Question: 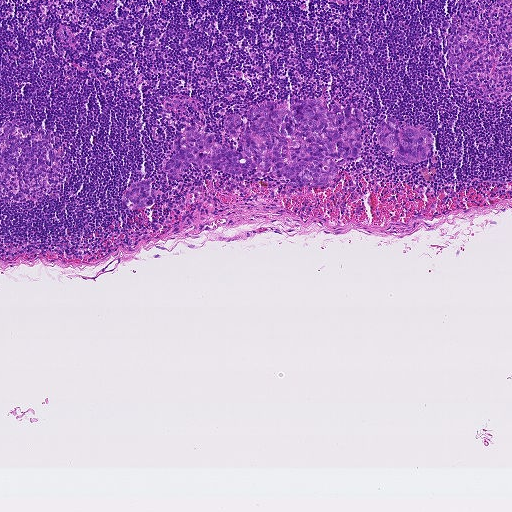
This is a crop of a whole-slide image: an H&E-stained breast-cancer sentinel lymph node section at roughly 5× magnification (the crop spans about 0.93 mm).
Estimate the proportion of this field that is metastatic tumour.

Choices:
 (A) about 5% or less
 (B) about 25% to 45%
 (C) none: no tumour is outlined
 (D) about 50% or more
 (E) about 10% to 20%

Answer: (A) about 5% or less
Outlines of three tumour regions, largest first (closed clockwise paths, crop pixels): region 1: (322, 98), (328, 109), (349, 106), (363, 118), (356, 160), (336, 165), (337, 177), (327, 186), (292, 187), (256, 174), (256, 168), (236, 175), (188, 166), (174, 180), (163, 171), (175, 135), (191, 122), (215, 142), (237, 148), (224, 120), (247, 118), (253, 106), (266, 102); region 2: (384, 120), (386, 124), (388, 121), (398, 120), (404, 127), (421, 126), (429, 130), (432, 134), (430, 155), (428, 159), (416, 163), (403, 163), (394, 161), (393, 152), (395, 148), (388, 153), (383, 152), (378, 145), (376, 128); region 3: (149, 178), (151, 180), (150, 185), (155, 190), (155, 202), (139, 210), (127, 208), (124, 203), (124, 191), (131, 182).
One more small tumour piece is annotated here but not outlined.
About 5% of the field is tumour.